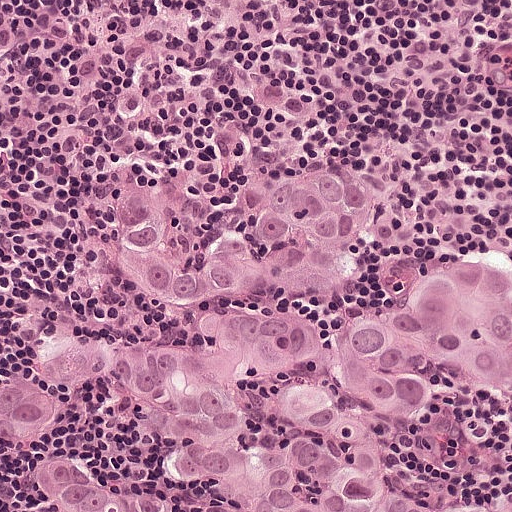
Lymph node section stained with H&E, from a whole-slide image of a breast-cancer sentinel node. Magnification about 20×, about 0.25 mm across the frame.
This field holds annotated metastatic tumour.
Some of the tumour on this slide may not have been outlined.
The outlined metastatic tumour's edge, as a closed clockwise path of 38 points: (388, 168), (406, 190), (402, 218), (308, 302), (329, 332), (408, 323), (432, 272), (511, 256), (511, 395), (446, 382), (396, 457), (422, 495), (511, 511), (31, 511), (59, 457), (194, 508), (225, 500), (168, 463), (166, 437), (130, 392), (94, 390), (62, 432), (36, 438), (0, 418), (0, 380), (40, 368), (46, 338), (62, 334), (198, 342), (168, 289), (124, 256), (126, 189), (169, 190), (174, 244), (200, 258), (266, 223), (269, 198), (290, 181).
The annotated tumour makes up about 40% of the crop.